Question: 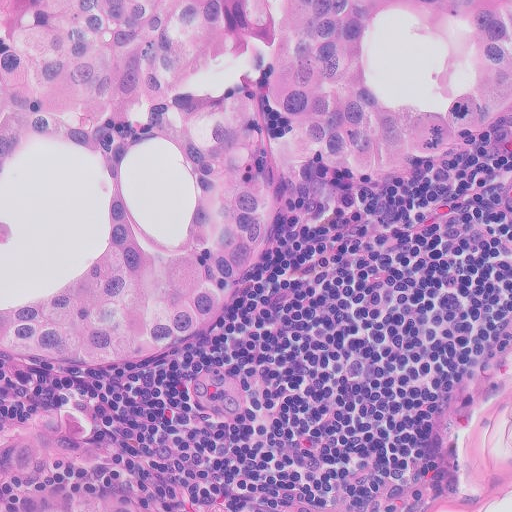
Which magnification is this H&E lymph node field most likely shown at?

Choices:
 (A) about 40×
 (B) about 5×
 (C) about 10×
 (D) about 20×
 (E) about 2.5×

Answer: (D) about 20×
A 0.26-mm field of an H&E-stained sentinel lymph node from a breast-cancer patient (whole-slide image), shown at about 20×.
The outlined metastatic tumour's edge, as a closed clockwise path of 10 points: (0, 0), (511, 0), (511, 117), (470, 148), (358, 174), (266, 237), (252, 346), (290, 449), (342, 511), (0, 511).
Tumour covers about 70% of the frame.
Question: 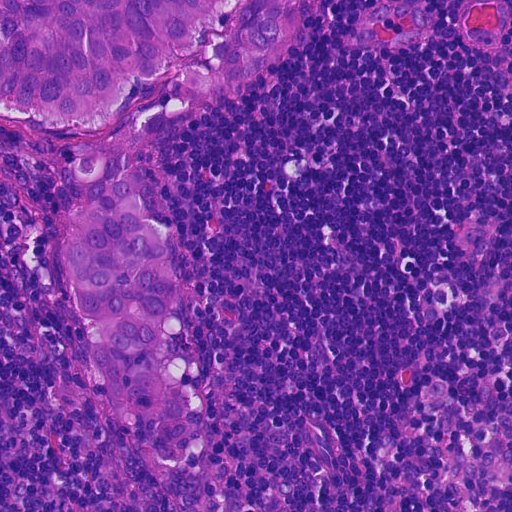
Which magnification is this H&E lymph node field most likely shown at?

Choices:
 (A) about 40×
 (B) about 20×
 (C) about 2.5×
 (D) about 10×
 (E) about 5×

Answer: (B) about 20×
A 0.23-mm field of an H&E-stained sentinel lymph node from a breast-cancer patient (whole-slide image), shown at about 20×.
Outlines of two tumour regions, largest first (closed clockwise paths, crop pixels): region 1: (0, 0), (300, 0), (294, 30), (274, 61), (241, 84), (220, 88), (214, 46), (224, 26), (216, 27), (162, 64), (154, 82), (136, 76), (120, 118), (102, 129), (0, 119); region 2: (122, 176), (142, 192), (168, 236), (179, 285), (150, 356), (162, 378), (186, 388), (188, 412), (182, 421), (157, 423), (112, 404), (73, 312), (74, 294), (62, 272), (60, 246), (67, 222), (95, 181).
Tumour covers about 20% of the frame.
Question: 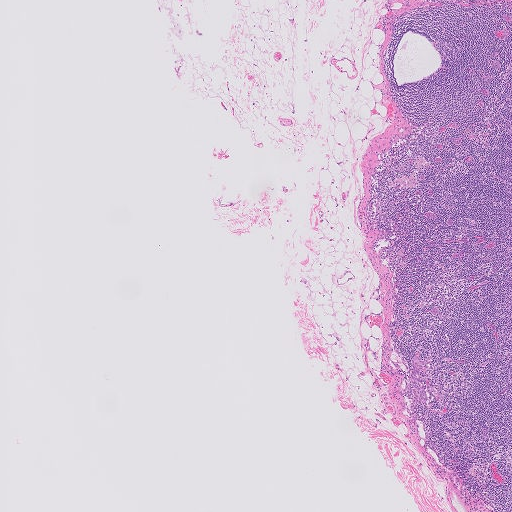
Which magnification is this H&E lymph node field most likely shown at?

Choices:
 (A) about 10×
 (B) about 40×
 (C) about 2.5×
 (D) about 20×
 (E) about 5×

Answer: (C) about 2.5×
Lymph node section stained with H&E, from a whole-slide image of a breast-cancer sentinel node. Magnification about 2.5×, about 2.0 mm across the frame.
Metastatic tumour outline, simplified to 12 points and listed clockwise in crop pixels (x, y): (413, 355), (417, 355), (423, 359), (425, 363), (425, 367), (422, 374), (427, 397), (425, 404), (421, 405), (413, 403), (409, 392), (409, 380).
The annotated tumour makes up under 5% of the crop.
Question: 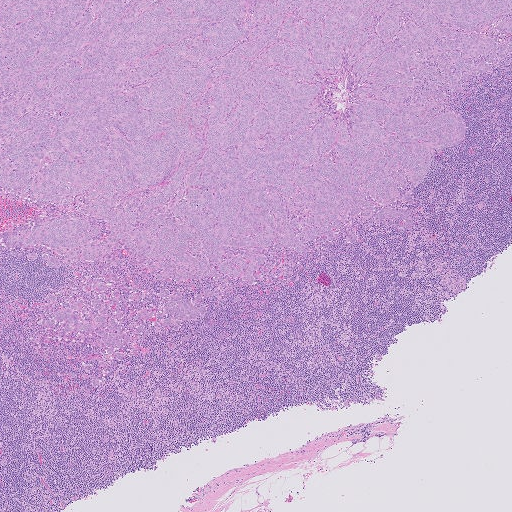
Which magnification is this H&E lymph node field most likely shown at?

Choices:
 (A) about 2.5×
 (B) about 10×
 (C) about 5×
 (D) about 20×
 (E) about 40×

Answer: (A) about 2.5×
This is a crop of a whole-slide image: an H&E-stained breast-cancer sentinel lymph node section at roughly 2.5× magnification (the crop spans about 2.0 mm).
Tumour region outline (a closed clockwise path, crop pixels): (0, 0), (511, 0), (497, 38), (511, 53), (448, 97), (468, 135), (435, 153), (414, 205), (393, 203), (413, 210), (409, 230), (367, 220), (353, 244), (272, 244), (245, 299), (148, 326), (124, 361), (42, 326), (47, 296), (66, 308), (89, 265), (1, 245), (52, 209), (2, 194).
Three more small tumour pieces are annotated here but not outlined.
Tumour covers about 50% of the frame.